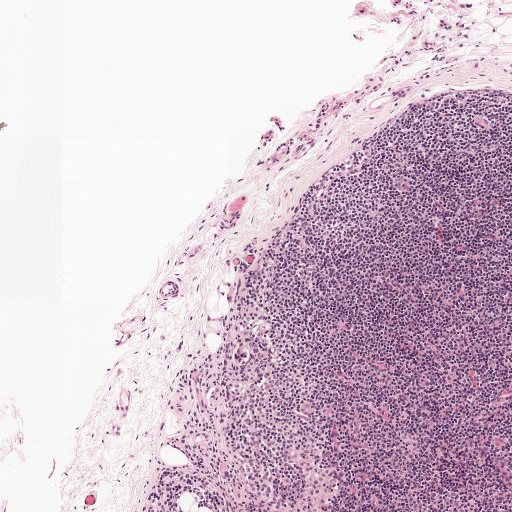
This is a crop of a whole-slide image: an H&E-stained breast-cancer sentinel lymph node section at roughly 5× magnification (the crop spans about 1 mm).
The outlined metastatic tumour's edge, as a closed clockwise path of 8 points: (242, 341), (247, 345), (249, 354), (248, 362), (243, 365), (238, 365), (235, 362), (236, 348).
Under 5% of the image area is annotated as tumour.